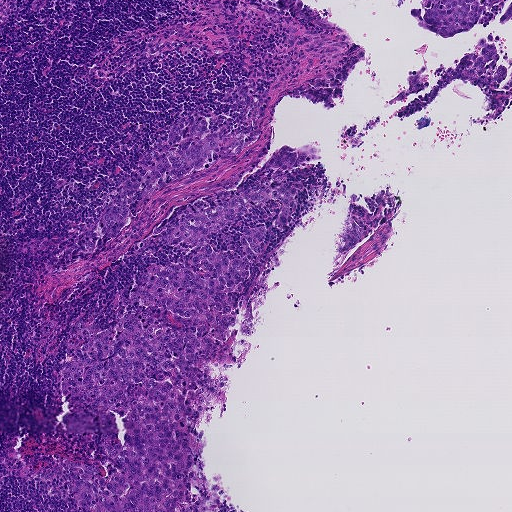
H&E-stained section of a sentinel lymph node (breast cancer), from a whole-slide image, viewed at about 5×: the field is about 0.93 mm across.
Seven metastatic tumour regions, each outlined as a closed clockwise path in crop pixels (x, y), largest first: region 1: (284, 145), (308, 153), (285, 173), (299, 196), (286, 229), (272, 200), (207, 240), (234, 259), (242, 233), (267, 229), (233, 290), (251, 331), (233, 326), (233, 360), (209, 369), (226, 385), (188, 443), (219, 494), (201, 511), (78, 511), (69, 461), (107, 476), (115, 459), (66, 423), (68, 338), (39, 360), (41, 329), (57, 320), (67, 337), (79, 320), (102, 330), (148, 307), (128, 293), (205, 247), (151, 234), (192, 203), (252, 185); region 2: (198, 115), (205, 116), (210, 129), (224, 134), (257, 132), (258, 139), (241, 151), (157, 192), (99, 256), (59, 268), (46, 264), (49, 258), (86, 234), (137, 170), (144, 151), (162, 143), (183, 119), (187, 118), (182, 138); region 3: (486, 34), (496, 34), (499, 53), (495, 72), (499, 65), (508, 69), (498, 88), (506, 84), (511, 70), (511, 92), (506, 105), (495, 120), (494, 110), (482, 83), (463, 79), (449, 82), (446, 72), (468, 52), (477, 50), (478, 40); region 4: (420, 0), (505, 0), (484, 12), (474, 29), (447, 38), (429, 32), (414, 19), (410, 10), (416, 7), (423, 15); region 5: (380, 189), (390, 192), (393, 203), (392, 213), (386, 221), (364, 241), (338, 257), (335, 250), (348, 211), (348, 198), (352, 193), (360, 195), (355, 202), (371, 212), (364, 197), (373, 197); region 6: (424, 65), (425, 67), (422, 76), (427, 84), (422, 92), (395, 101), (385, 101), (408, 87), (407, 71), (419, 70); region 7: (511, 0), (511, 17), (508, 21), (498, 23), (499, 17).
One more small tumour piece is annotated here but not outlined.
The annotated tumour makes up about 20% of the crop.